Question: 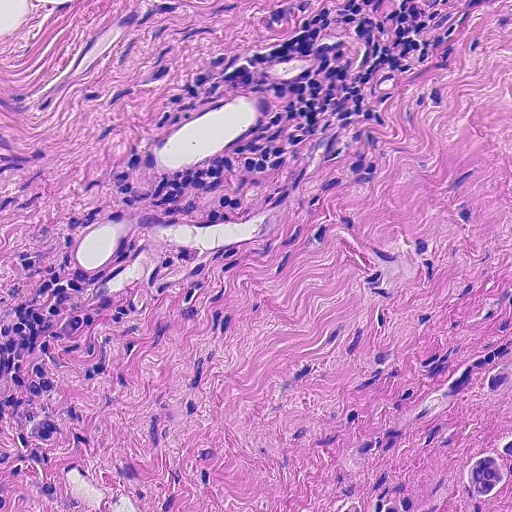
A 0.23-mm field of an H&E-stained sentinel lymph node from a breast-cancer patient (whole-slide image), shown at about 20×.
Roughly what share of this field is metastatic tumour?

Choices:
 (A) none: no tumour is outlined
 (B) about 5% or less
 (C) about 25% to 45%
 (D) about 50% or more
 (E) about 10% to 20%

Answer: (E) about 10% to 20%
About 10% of the field is tumour.
The outlined metastatic tumour's edge, as a closed clockwise path of 5 points: (511, 272), (511, 511), (284, 511), (424, 331), (456, 318).